Question: 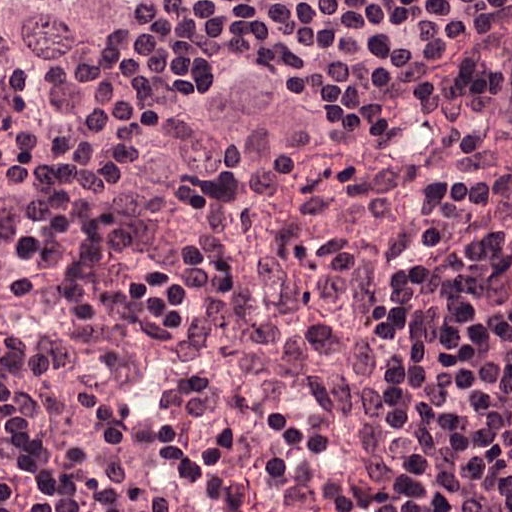
About what magnification does this crop show?

Choices:
 (A) about 5×
 (B) about 20×
 (C) about 40×
 (D) about 10×
 (E) about 2.5×

Answer: (C) about 40×
H&E-stained section of a sentinel lymph node (breast cancer), from a whole-slide image, viewed at about 40×: the field is about 0.12 mm across.
Outlines of two tumour regions, largest first (closed clockwise paths, crop pixels): region 1: (235, 67), (272, 70), (277, 86), (276, 113), (224, 165), (201, 174), (154, 217), (135, 219), (115, 213), (108, 206), (101, 179), (128, 136), (158, 108); region 2: (0, 0), (203, 0), (185, 15), (85, 63), (89, 85), (42, 93), (3, 88).
About 10% of this field is tumour.